A 0.93-mm field of an H&E-stained sentinel lymph node from a breast-cancer patient (whole-slide image), shown at about 5×.
Question: 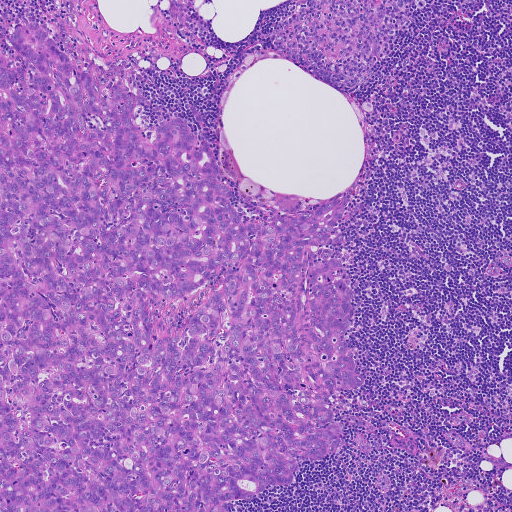
What fraction of the image area is metastatic tumour?

Choices:
 (A) about 5% or less
 (B) about 50% or more
 (C) about 25% to 45%
 (D) none: no tumour is outlined
 (E) about 10% to 20%

Answer: (B) about 50% or more
About 50% of the field is tumour.
Tumour region outline (a closed clockwise path, crop pixels): (19, 24), (46, 30), (113, 107), (109, 88), (129, 92), (145, 137), (158, 110), (180, 117), (244, 224), (346, 207), (320, 257), (344, 256), (356, 293), (344, 336), (364, 380), (330, 398), (343, 444), (226, 510), (0, 511), (0, 49), (25, 68).